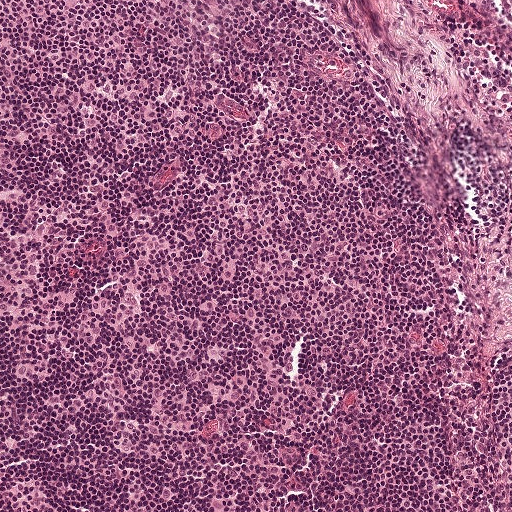
This is a crop of a whole-slide image: an H&E-stained breast-cancer sentinel lymph node section at roughly 10× magnification (the crop spans about 0.5 mm).
Question: Is any metastatic breast cancer visible in this crop?
Answer: No. No metastatic tumour is outlined in this field.